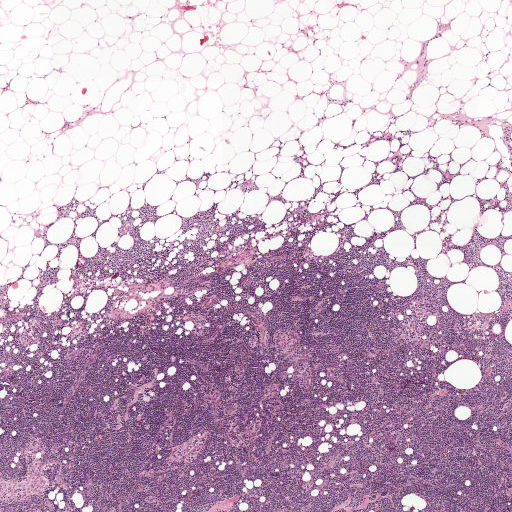
H&E-stained section of a sentinel lymph node (breast cancer), from a whole-slide image, viewed at about 2.5×: the field is about 2.0 mm across.